Question: 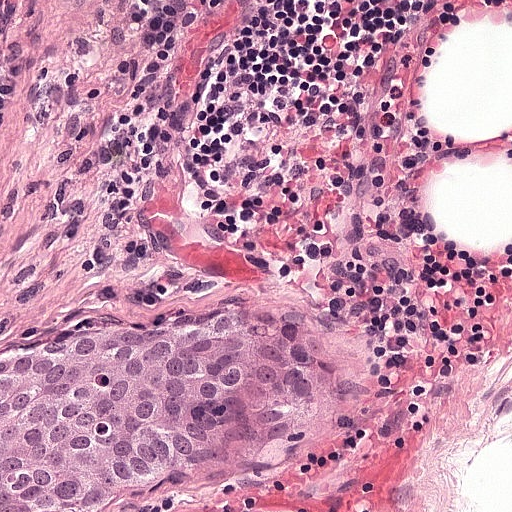
This is a crop of a whole-slide image: an H&E-stained breast-cancer sentinel lymph node section at roughly 20× magnification (the crop spans about 0.25 mm).
What fraction of the image area is metastatic tumour?

Choices:
 (A) about 5% or less
 (B) about 25% to 45%
 (C) about 50% or more
 (D) none: no tumour is outlined
 (E) about 10% to 20%

Answer: (E) about 10% to 20%
About 20% of the field is tumour.
Metastatic tumour outline, simplified to 12 points and listed clockwise in crop pixels (x, y): (284, 302), (316, 315), (328, 350), (282, 436), (208, 461), (150, 494), (78, 511), (0, 511), (0, 365), (47, 354), (118, 318), (202, 324).